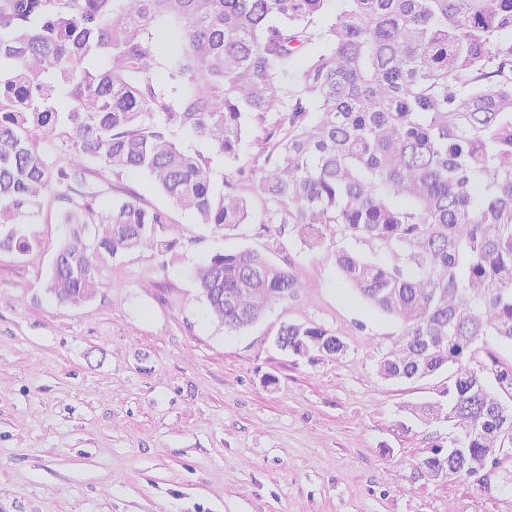
A 0.26-mm field of an H&E-stained sentinel lymph node from a breast-cancer patient (whole-slide image), shown at about 20×.
The outlined metastatic tumour's edge, as a closed clockwise path of 5 points: (0, 0), (511, 0), (511, 492), (292, 380), (0, 288).
The annotated tumour makes up about 75% of the crop.